This is a crop of a whole-slide image: an H&E-stained breast-cancer sentinel lymph node section at roughly 10× magnification (the crop spans about 0.5 mm).
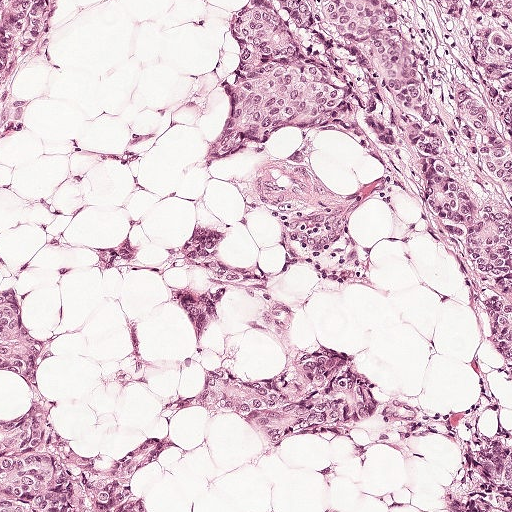
Metastatic tumour is annotated in this field.
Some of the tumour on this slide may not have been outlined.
Boundaries of two metastatic tumour regions, simplified and listed clockwise, largest first: region 1: (511, 0), (511, 511), (437, 511), (436, 466), (292, 444), (169, 386), (164, 258), (212, 151), (222, 87), (217, 1); region 2: (0, 0), (73, 0), (41, 70), (19, 156), (19, 284), (62, 391), (100, 428), (121, 476), (142, 498), (177, 511), (0, 511).
About 65% of the image area is annotated as tumour.